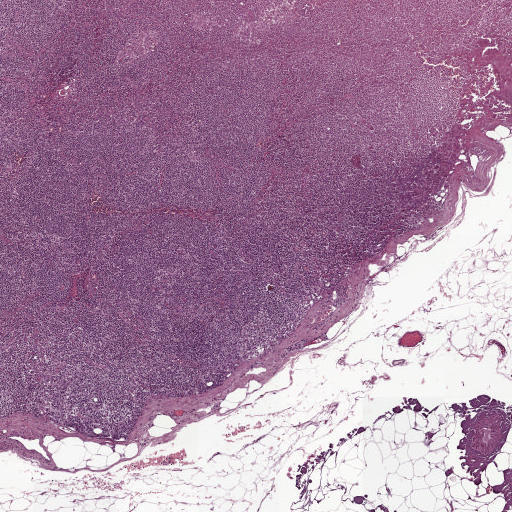
Lymph node section stained with H&E, from a whole-slide image of a breast-cancer sentinel node. Magnification about 2.5×, about 2.0 mm across the frame.
Metastatic tumour outline, simplified to 21 points and listed clockwise in crop pixels (x, y): (455, 123), (462, 125), (463, 129), (462, 149), (455, 170), (451, 172), (447, 190), (444, 187), (436, 196), (436, 202), (416, 212), (401, 216), (397, 214), (385, 203), (378, 184), (400, 165), (404, 177), (412, 172), (410, 163), (430, 152), (436, 141).
Under 5% of this field is tumour.